Question: 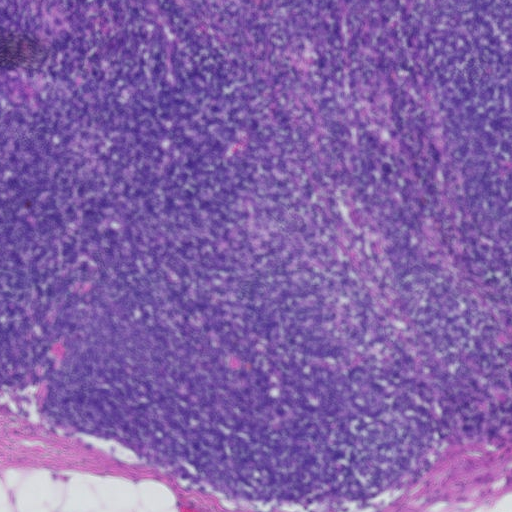
At roughly what magnification is this field shown?

Choices:
 (A) about 40×
 (B) about 2.5×
 (C) about 20×
 (D) about 5×
 (E) about 10×

Answer: (D) about 5×
This is a crop of a whole-slide image: an H&E-stained breast-cancer sentinel lymph node section at roughly 5× magnification (the crop spans about 0.93 mm).